Question: 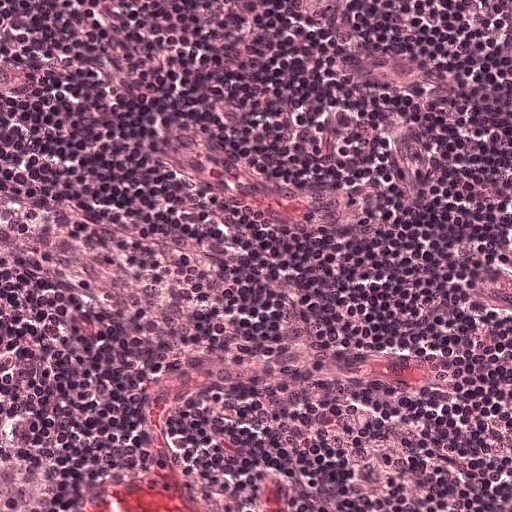
A 0.25-mm field of an H&E-stained sentinel lymph node from a breast-cancer patient (whole-slide image), shown at about 20×.
What fraction of the image area is metastatic tumour?

Choices:
 (A) none: no tumour is outlined
 (B) about 5% or less
 (C) about 25% to 45%
 (D) about 50% or more
 (E) about 10% to 20%

Answer: (A) none: no tumour is outlined
No metastatic tumour is outlined in this field.